This is a crop of a whole-slide image: an H&E-stained breast-cancer sentinel lymph node section at roughly 20× magnification (the crop spans about 0.25 mm).
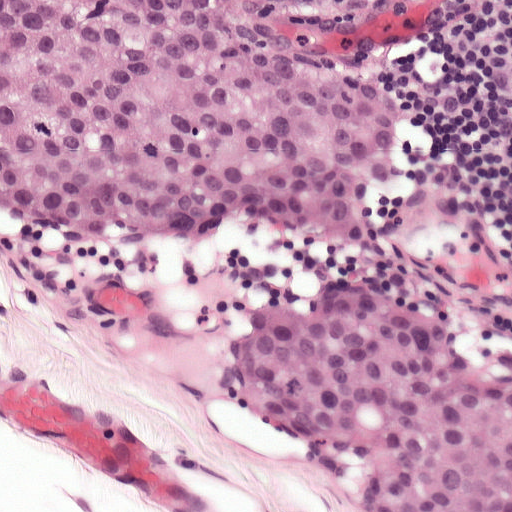
Outlines of two tumour regions, largest first (closed clockwise paths, crop pixels): region 1: (0, 0), (331, 0), (383, 78), (396, 129), (386, 178), (366, 224), (325, 254), (273, 268), (14, 230), (0, 219); region 2: (369, 277), (511, 335), (511, 511), (356, 511), (300, 454), (256, 430), (224, 392), (221, 342), (258, 307).
Tumour covers about 55% of the frame.